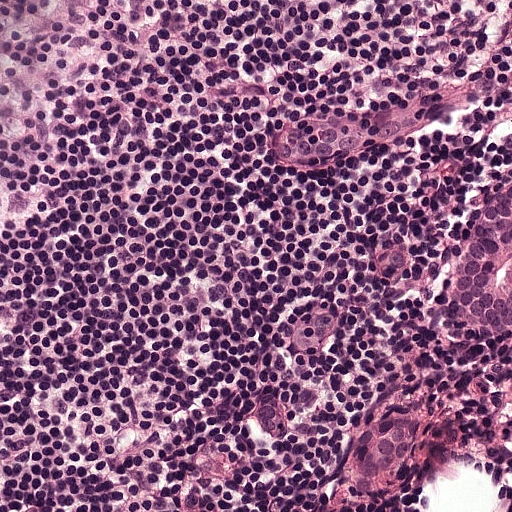
This is a crop of a whole-slide image: an H&E-stained breast-cancer sentinel lymph node section at roughly 20× magnification (the crop spans about 0.25 mm).
Outlines of two tumour regions, largest first (closed clockwise paths, crop pixels): region 1: (510, 194), (511, 331), (479, 331), (473, 330), (462, 316), (460, 286), (482, 228), (495, 208); region 2: (378, 425), (407, 425), (413, 438), (412, 474), (395, 490), (381, 496), (366, 496), (356, 490), (358, 454), (374, 426).
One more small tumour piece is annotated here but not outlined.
About 5% of this field is tumour.